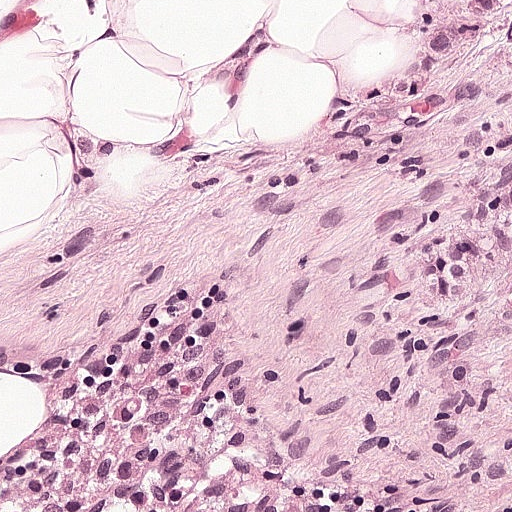
H&E-stained section of a sentinel lymph node (breast cancer), from a whole-slide image, viewed at about 20×: the field is about 0.25 mm across.
The outlined metastatic tumour's edge, as a closed clockwise path of 9 points: (511, 0), (511, 511), (358, 511), (249, 388), (238, 358), (243, 254), (292, 174), (382, 112), (464, 2).
The annotated tumour makes up about 40% of the crop.